Lymph node section stained with H&E, from a whole-slide image of a breast-cancer sentinel node. Magnification about 10×, about 0.5 mm across the frame.
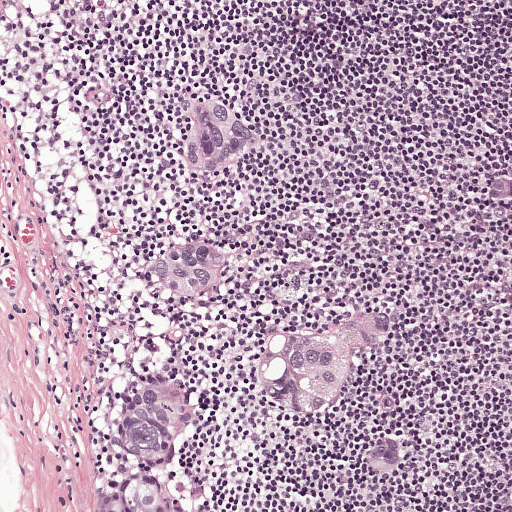
Boundaries of six metastatic tumour regions, simplified and listed clockwise, largest first: region 1: (147, 374), (178, 374), (196, 386), (206, 398), (206, 411), (188, 444), (186, 458), (204, 480), (207, 511), (106, 511), (109, 491), (130, 476), (132, 464), (106, 462), (100, 449), (109, 439), (120, 394), (130, 381); region 2: (366, 306), (399, 308), (396, 333), (389, 344), (364, 352), (354, 360), (326, 406), (303, 418), (274, 412), (250, 376), (248, 359), (265, 328), (292, 324), (321, 326); region 3: (201, 230), (224, 238), (230, 249), (228, 275), (219, 288), (208, 296), (195, 297), (156, 296), (141, 284), (136, 270), (145, 257), (156, 246), (180, 236); region 4: (205, 96), (251, 122), (263, 132), (265, 147), (258, 158), (231, 174), (208, 173), (182, 160), (177, 148), (180, 137), (193, 105); region 5: (388, 430), (416, 441), (416, 454), (411, 470), (400, 479), (384, 481), (373, 478), (367, 466), (368, 450), (375, 439); region 6: (511, 173), (511, 204), (501, 206), (486, 205), (480, 193), (486, 178), (501, 174).
About 15% of this field is tumour.